Image:
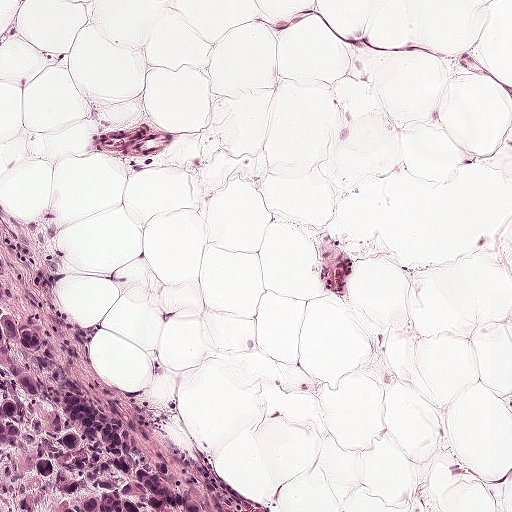
A 0.5-mm field of an H&E-stained sentinel lymph node from a breast-cancer patient (whole-slide image), shown at about 10×.
Question:
Is there metastatic carcinoma in this field?
Answer:
Yes.
The outlined metastatic tumour's edge, as a closed clockwise path of 5 points: (0, 294), (129, 410), (177, 477), (229, 511), (0, 511).
About 10% of this field is tumour.